Question: 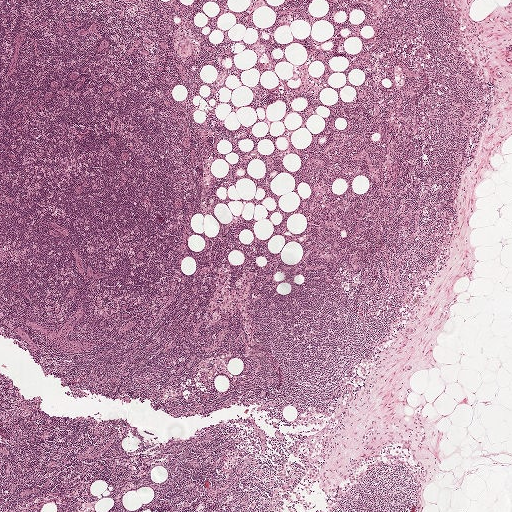
At roughly what magnification is this field shown?

Choices:
 (A) about 5×
 (B) about 10×
 (C) about 2.5×
 (D) about 20×
 (E) about 40×

Answer: (C) about 2.5×
H&E-stained section of a sentinel lymph node (breast cancer), from a whole-slide image, viewed at about 2.5×: the field is about 2.0 mm across.